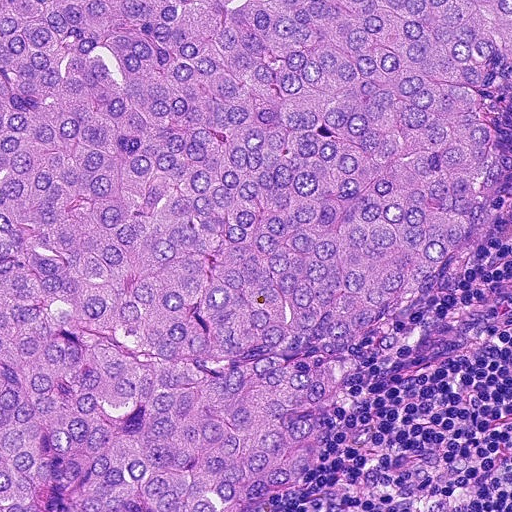
This is a crop of a whole-slide image: an H&E-stained breast-cancer sentinel lymph node section at roughly 20× magnification (the crop spans about 0.23 mm).
This field holds annotated metastatic tumour.
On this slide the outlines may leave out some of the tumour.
Metastatic tumour outline, simplified to 15 points and listed clockwise in crop pixels (x, y): (0, 0), (511, 0), (511, 80), (486, 66), (480, 92), (498, 142), (494, 168), (428, 284), (364, 326), (301, 474), (233, 511), (61, 511), (54, 480), (47, 505), (0, 511).
The annotated tumour makes up about 80% of the crop.